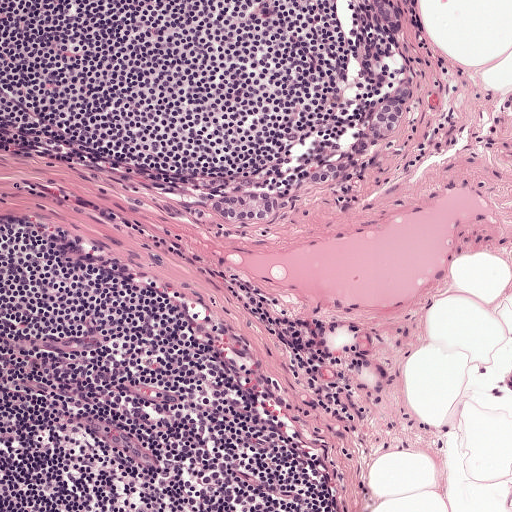
Lymph node section stained with H&E, from a whole-slide image of a breast-cancer sentinel node. Magnification about 10×, about 0.5 mm across the frame.
Question: Which parts of this field are metastatic tumour?
Answer: Boundaries of three metastatic tumour regions, simplified and listed clockwise, largest first: region 1: (405, 80), (411, 97), (406, 112), (388, 137), (352, 168), (339, 176), (325, 181), (310, 180), (311, 172), (333, 162), (346, 153), (374, 115); region 2: (268, 192), (276, 195), (278, 208), (272, 220), (228, 221), (214, 215), (210, 205), (222, 194); region 3: (372, 0), (396, 0), (402, 4), (402, 32), (392, 40), (379, 25), (372, 8).
Under 5% of this field is tumour.